Question: 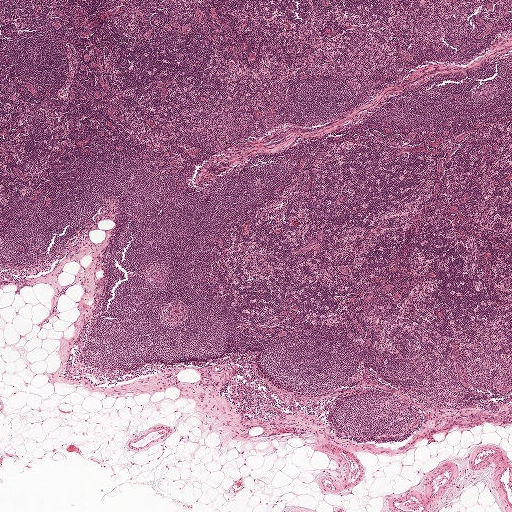
A 2.0-mm field of an H&E-stained sentinel lymph node from a breast-cancer patient (whole-slide image), shown at about 2.5×.
What fraction of the image area is metastatic tumour?

Choices:
 (A) none: no tumour is outlined
 (B) about 5% or less
 (C) about 10% to 20%
 (D) about 25% to 45%
 (E) about 50% or more

Answer: (A) none: no tumour is outlined
No metastatic tumour is outlined in this field.